Image:
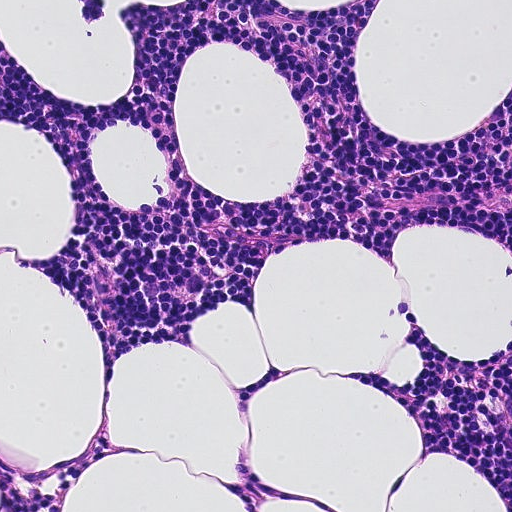
This is a crop of a whole-slide image: an H&E-stained breast-cancer sentinel lymph node section at roughly 20× magnification (the crop spans about 0.23 mm).
Question:
Is any metastatic breast cancer visible in this crop?
Answer:
No. No metastatic tumour is outlined in this field.